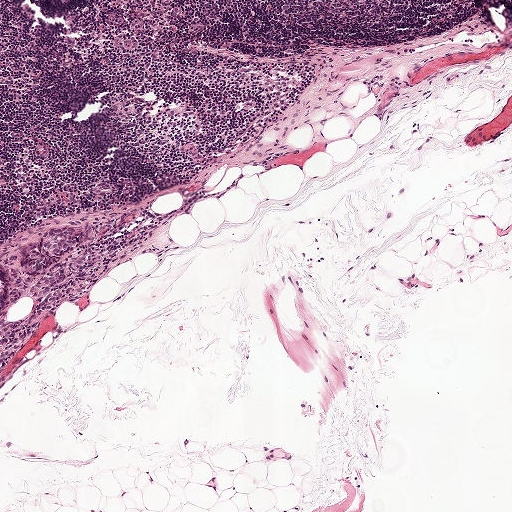
H&E-stained section of a sentinel lymph node (breast cancer), from a whole-slide image, viewed at about 5×: the field is about 1 mm across.
Metastatic tumour outline, simplified to 24 points and listed clockwise in crop pixels (x, y): (60, 226), (81, 230), (87, 250), (82, 263), (61, 280), (61, 296), (54, 302), (44, 304), (30, 290), (5, 311), (4, 318), (14, 324), (34, 312), (38, 318), (24, 345), (0, 370), (0, 267), (7, 275), (10, 286), (20, 282), (24, 273), (23, 248), (38, 241), (51, 229).
The annotated tumour makes up under 5% of the crop.